Image:
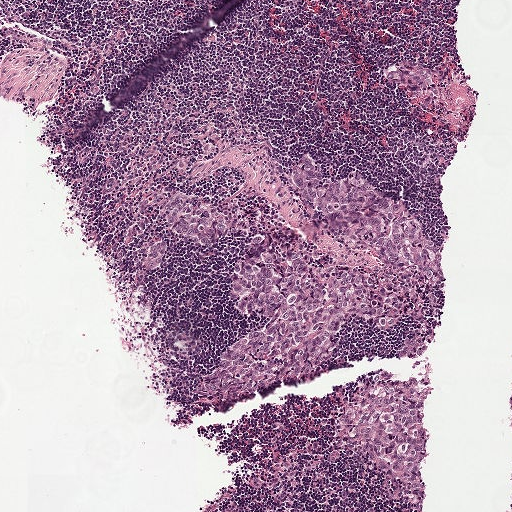
H&E-stained section of a sentinel lymph node (breast cancer), from a whole-slide image, viewed at about 5×: the field is about 1 mm across.
Question:
Is any metastatic breast cancer visible in this crop?
Answer:
Yes.
Boundaries of three metastatic tumour regions, simplified and listed clockwise, largest first: region 1: (312, 154), (323, 179), (356, 172), (408, 213), (439, 262), (415, 292), (435, 299), (424, 348), (401, 351), (410, 316), (384, 325), (337, 315), (331, 345), (308, 368), (200, 395), (202, 369), (268, 319), (242, 312), (232, 296), (259, 232), (234, 226), (202, 245), (176, 230), (148, 266), (146, 246), (168, 224), (149, 195), (197, 194), (213, 212), (266, 220), (335, 263), (376, 269), (375, 250), (329, 232), (300, 194), (294, 166); region 2: (378, 373), (387, 373), (396, 381), (415, 379), (428, 389), (423, 408), (427, 437), (418, 462), (423, 486), (413, 493), (399, 493), (390, 487), (388, 470), (339, 444), (341, 419); region 3: (401, 58), (406, 58), (418, 68), (448, 69), (448, 81), (438, 89), (435, 105), (429, 109), (425, 109), (408, 92), (385, 80), (384, 73), (394, 64), (399, 62).
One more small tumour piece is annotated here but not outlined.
About 15% of the image area is annotated as tumour.